Image:
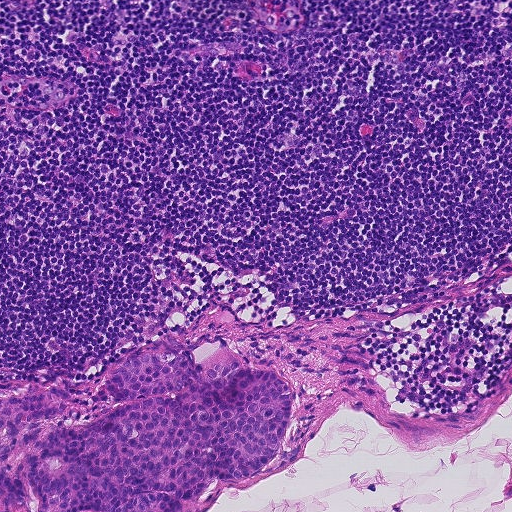
Lymph node section stained with H&E, from a whole-slide image of a breast-cancer sentinel node. Magnification about 10×, about 0.46 mm across the frame.
Question:
Which parts of this field are metastatic tumour? Answer with the outline of each region, in pixels.
Answer:
The outlined metastatic tumour's edge, as a closed clockwise path of 12 points: (222, 336), (289, 380), (298, 398), (280, 457), (248, 481), (218, 484), (217, 504), (206, 511), (6, 511), (0, 384), (77, 386), (128, 353).
About 15% of this field is tumour.